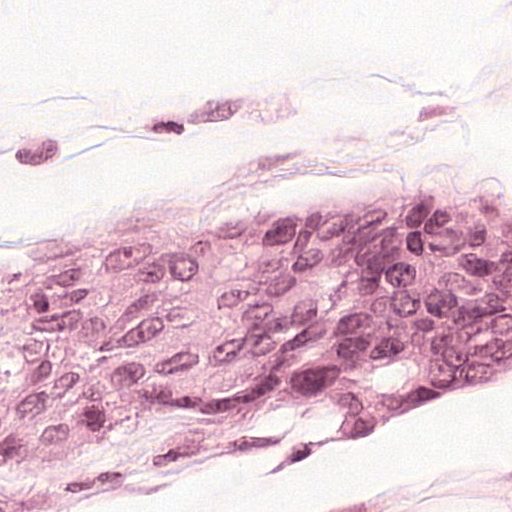
A 0.12-mm field of an H&E-stained sentinel lymph node from a breast-cancer patient (whole-slide image), shown at about 40×.
Metastatic tumour is annotated in this field.
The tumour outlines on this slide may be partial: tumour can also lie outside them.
Metastatic tumour outline, simplified to 8 points and listed clockwise in crop pixels (x, y): (349, 166), (511, 181), (511, 340), (257, 447), (68, 480), (0, 473), (0, 269), (209, 173).
About 45% of the image area is annotated as tumour.